Question: 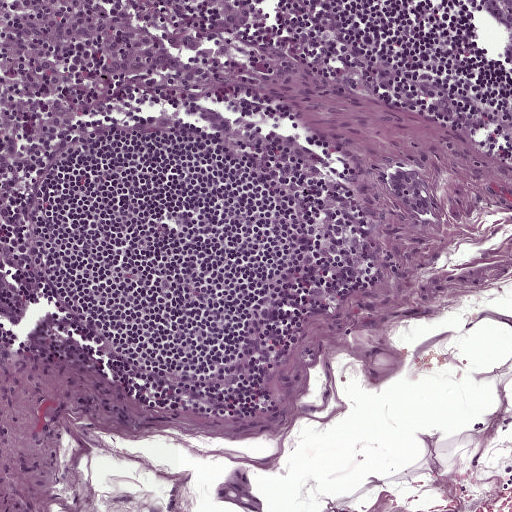
Which magnification is this H&E lymph node field most likely shown at?

Choices:
 (A) about 2.5×
 (B) about 10×
 (C) about 20×
 (D) about 5×
 (E) about 40×

Answer: (B) about 10×
H&E-stained section of a sentinel lymph node (breast cancer), from a whole-slide image, viewed at about 10×: the field is about 0.5 mm across.
Outlines of two tumour regions, largest first (closed clockwise paths, crop pixels): region 1: (414, 166), (436, 177), (444, 200), (440, 222), (418, 223), (400, 208), (388, 189), (391, 167); region 2: (471, 0), (511, 0), (511, 68), (509, 68), (502, 54), (506, 46), (494, 20), (474, 12).
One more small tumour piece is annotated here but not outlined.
The annotated tumour makes up under 5% of the crop.